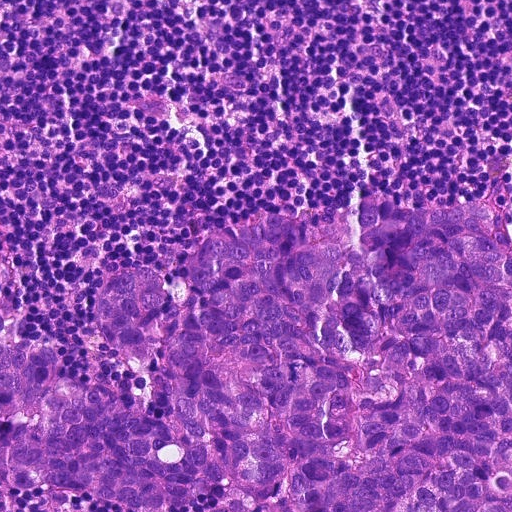
This is a crop of a whole-slide image: an H&E-stained breast-cancer sentinel lymph node section at roughly 20× magnification (the crop spans about 0.23 mm).
One metastatic tumour region; its boundary, reduced to 21 corners and listed clockwise: (491, 200), (511, 247), (511, 511), (233, 511), (226, 483), (198, 503), (146, 510), (63, 486), (0, 482), (0, 313), (53, 350), (60, 379), (148, 402), (145, 366), (113, 353), (96, 324), (108, 274), (142, 267), (188, 280), (212, 233), (284, 214).
About 50% of this field is tumour.